Image:
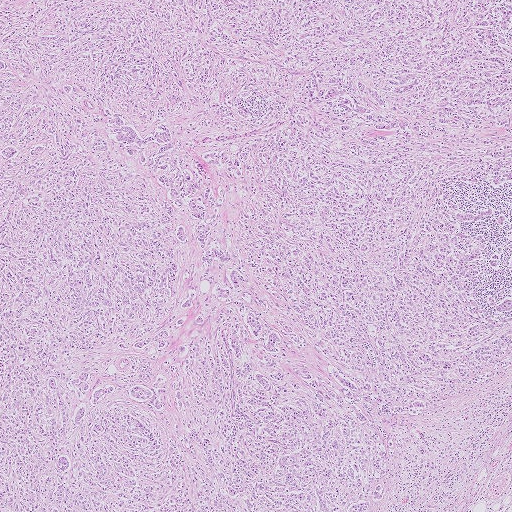
H&E-stained section of a sentinel lymph node (breast cancer), from a whole-slide image, viewed at about 2.5×: the field is about 2.0 mm across.
Question:
Describe where the metastatic carcinoma lies in this crop.
Answer:
Two metastatic tumour regions, each outlined as a closed clockwise path in crop pixels (x, y), largest first: region 1: (0, 0), (511, 0), (511, 354), (480, 386), (390, 418), (395, 448), (369, 509), (0, 511); region 2: (430, 457), (435, 458), (438, 476), (433, 484), (427, 486), (424, 484), (423, 474), (414, 470), (414, 466), (421, 459).
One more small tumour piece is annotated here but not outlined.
Tumour covers about 95% of the frame.